This is a crop of a whole-slide image: an H&E-stained breast-cancer sentinel lymph node section at roughly 5× magnification (the crop spans about 0.93 mm).
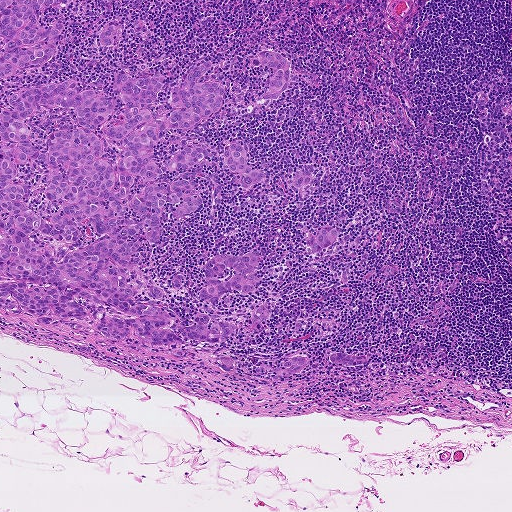
Question: Outline the metastatic carcinoma in this image, as closed paths of (x, y) pixel coordinates.
Answer: Seven metastatic tumour regions, each outlined as a closed clockwise path in crop pixels (x, y), largest first: region 1: (211, 60), (200, 80), (223, 82), (219, 116), (169, 131), (156, 161), (239, 141), (268, 181), (246, 189), (211, 153), (202, 208), (176, 220), (167, 204), (129, 282), (145, 298), (162, 285), (192, 326), (195, 307), (212, 315), (197, 299), (208, 258), (264, 248), (262, 281), (213, 312), (232, 322), (261, 304), (267, 318), (225, 344), (141, 343), (2, 311), (12, 279), (0, 278), (7, 96), (74, 78), (113, 100), (105, 125), (123, 105), (112, 73), (167, 75), (153, 108); region 2: (0, 0), (61, 0), (59, 4), (49, 10), (38, 12), (38, 25), (54, 27), (61, 19), (64, 24), (58, 39), (71, 35), (71, 39), (62, 45), (49, 64), (26, 68), (17, 76), (0, 79), (0, 55), (3, 54), (5, 44), (3, 37), (0, 36); region 3: (271, 51), (283, 52), (289, 63), (289, 75), (287, 86), (280, 96), (269, 100), (258, 99), (267, 87), (271, 76), (275, 74), (274, 69), (258, 62), (258, 54); region 4: (337, 350), (360, 354), (370, 359), (361, 367), (338, 368), (328, 363), (327, 359), (308, 360), (302, 369), (281, 377), (272, 370), (290, 358), (302, 354), (322, 358), (328, 358); region 5: (335, 226), (337, 228), (338, 239), (318, 251), (307, 251), (318, 232), (324, 228), (328, 231); region 6: (116, 25), (121, 26), (122, 30), (114, 46), (108, 47), (96, 40), (100, 31), (104, 26); region 7: (232, 356), (236, 364), (234, 370), (222, 370), (218, 363), (219, 357).
About 20% of this field is tumour.